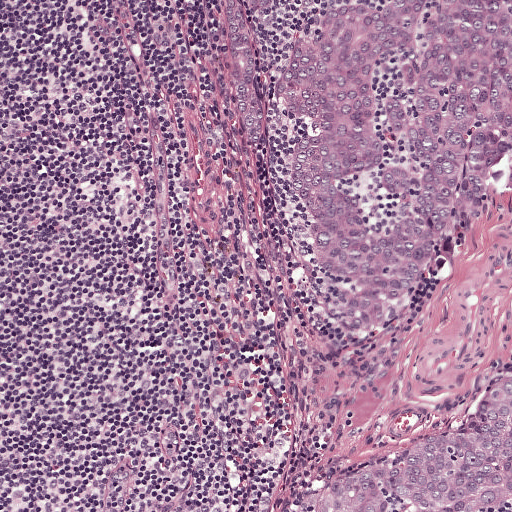
This is a crop of a whole-slide image: an H&E-stained breast-cancer sentinel lymph node section at roughly 10× magnification (the crop spans about 0.5 mm).
Boundaries of two metastatic tumour regions, simplified and listed clockwise, largest first: region 1: (221, 0), (511, 0), (511, 206), (486, 203), (464, 256), (356, 349), (328, 343), (311, 321), (298, 241), (245, 140); region 2: (511, 351), (511, 511), (314, 511), (332, 484), (355, 466), (460, 419), (483, 399).
The annotated tumour makes up about 35% of the crop.